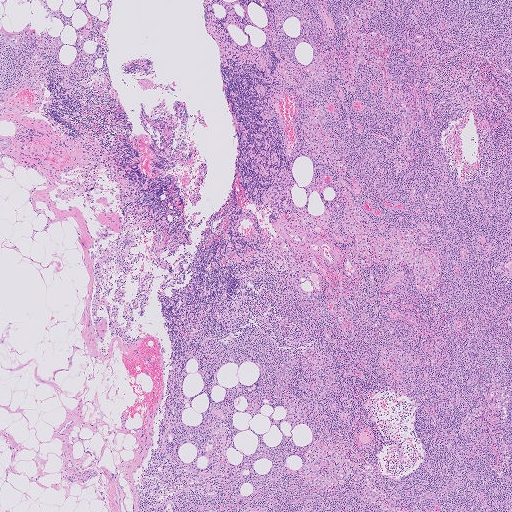
Lymph node section stained with H&E, from a whole-slide image of a breast-cancer sentinel node. Magnification about 2.5×, about 2.0 mm across the frame.